Image:
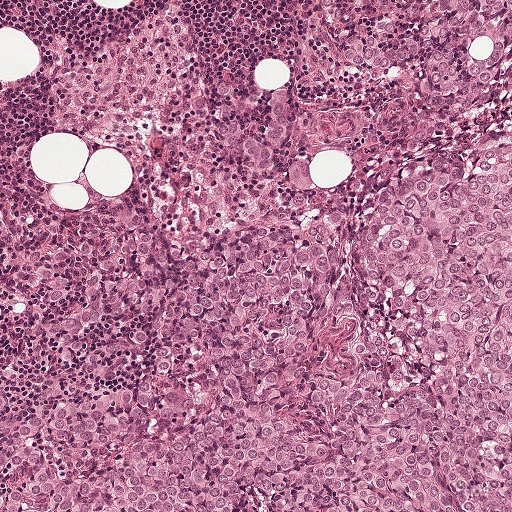
H&E-stained section of a sentinel lymph node (breast cancer), from a whole-slide image, viewed at about 10×: the field is about 0.5 mm across.
Question:
Show where the tumour is in this image.
Answer:
The outlined metastatic tumour's edge, as a closed clockwise path of 22 points: (308, 0), (511, 0), (511, 511), (0, 511), (0, 398), (44, 390), (105, 225), (134, 213), (196, 253), (295, 225), (202, 140), (212, 121), (248, 132), (287, 89), (292, 148), (323, 203), (346, 208), (510, 118), (493, 101), (393, 157), (410, 80), (321, 52).
The annotated tumour makes up about 65% of the crop.

Image:
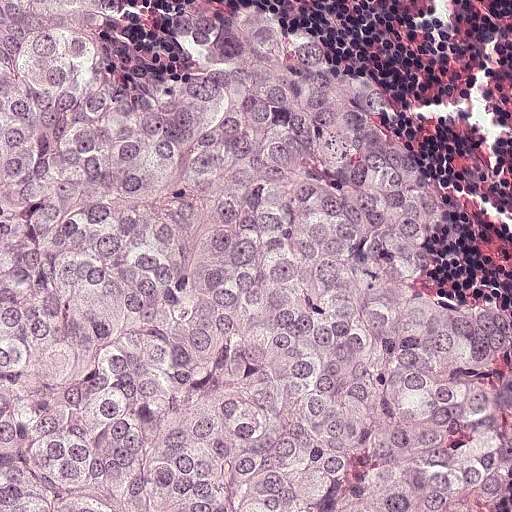
A 0.25-mm field of an H&E-stained sentinel lymph node from a breast-cancer patient (whole-slide image), shown at about 20×.
Question:
Show where the tumour is in this image.
Answer:
Metastatic tumour outline, simplified to 17 points and listed clockwise in crop pixels (x, y): (0, 0), (129, 0), (132, 37), (114, 72), (156, 92), (192, 68), (178, 24), (184, 10), (232, 1), (306, 30), (337, 71), (371, 90), (440, 194), (434, 292), (511, 309), (507, 506), (0, 511).
About 85% of this field is tumour.

Image:
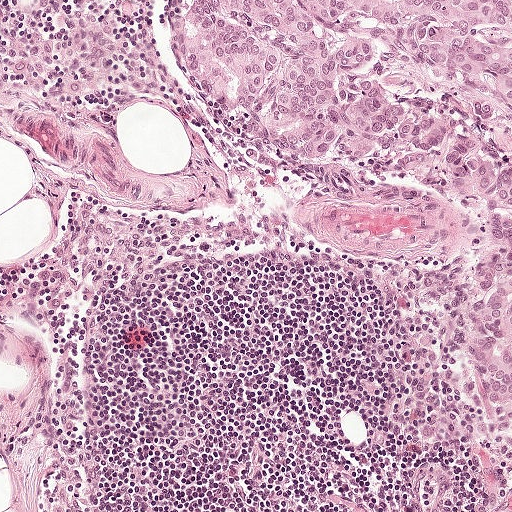
Lymph node section stained with H&E, from a whole-slide image of a breast-cancer sentinel node. Magnification about 10×, about 0.5 mm across the frame.
Question:
Show where the tumour is in this image.
Answer:
Outlines of two tumour regions, largest first (closed clockwise paths, crop pixels): region 1: (196, 0), (511, 0), (511, 511), (479, 511), (483, 394), (423, 294), (475, 262), (478, 212), (399, 180), (308, 176), (219, 122), (185, 87), (172, 45); region 2: (426, 466), (436, 466), (442, 470), (446, 474), (446, 481), (453, 494), (450, 511), (418, 511), (412, 490), (412, 476).
Tumour covers about 25% of the frame.

Image:
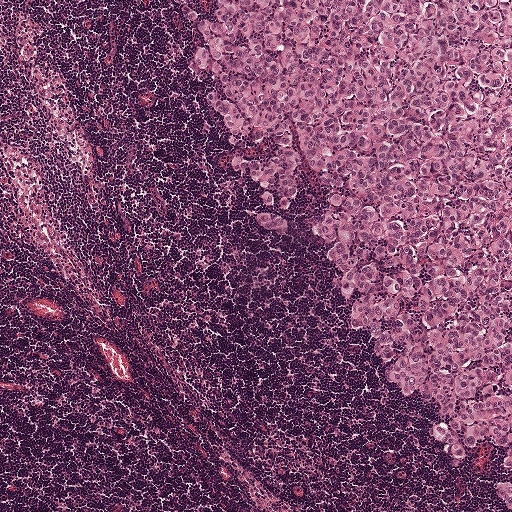
A 1-mm field of an H&E-stained sentinel lymph node from a breast-cancer patient (whole-slide image), shown at about 5×.
Question:
Show where the tumour is in this image.
Answer:
One metastatic tumour region; its boundary, reduced to 12 corners and listed clockwise: (170, 0), (511, 0), (511, 511), (494, 511), (420, 442), (324, 266), (254, 233), (250, 185), (229, 172), (217, 124), (179, 93), (188, 41).
About 40% of the image area is annotated as tumour.